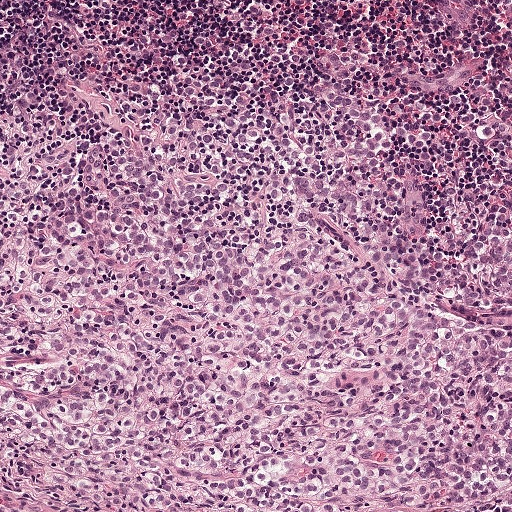
This is a crop of a whole-slide image: an H&E-stained breast-cancer sentinel lymph node section at roughly 10× magnification (the crop spans about 0.5 mm).
Metastatic tumour is annotated in this field.
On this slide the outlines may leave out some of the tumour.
Metastatic tumour outline, simplified to 11 points and listed clockwise in crop pixels (x, y): (0, 69), (344, 102), (433, 186), (474, 248), (473, 186), (510, 172), (511, 308), (499, 291), (511, 312), (511, 511), (0, 511).
The annotated tumour makes up about 80% of the crop.